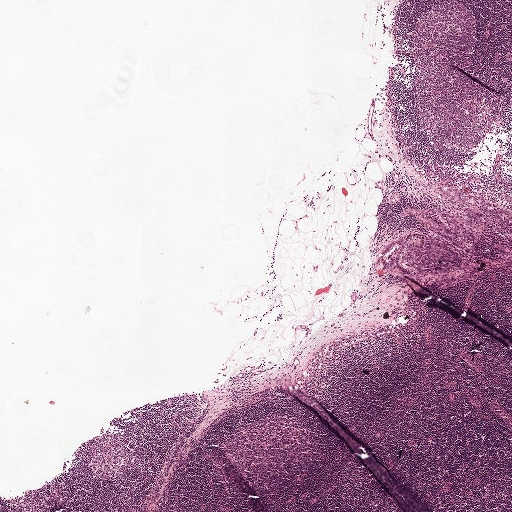
A 2.0-mm field of an H&E-stained sentinel lymph node from a breast-cancer patient (whole-slide image), shown at about 2.5×.
Three metastatic tumour regions, each outlined as a closed clockwise path in crop pixels (x, y), largest first: region 1: (415, 232), (428, 237), (456, 252), (461, 259), (460, 267), (441, 275), (424, 275), (405, 281), (383, 273), (377, 256), (386, 243), (404, 234); region 2: (429, 206), (438, 212), (457, 212), (464, 218), (465, 211), (475, 211), (480, 214), (483, 229), (479, 241), (469, 246), (471, 250), (469, 253), (464, 253), (447, 241), (426, 230), (413, 218), (399, 215), (400, 210), (406, 207); region 3: (441, 181), (485, 200), (501, 204), (511, 214), (511, 228), (496, 221), (480, 209), (460, 204), (437, 190), (437, 185).
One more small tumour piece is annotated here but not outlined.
Under 5% of this field is tumour.